Question: 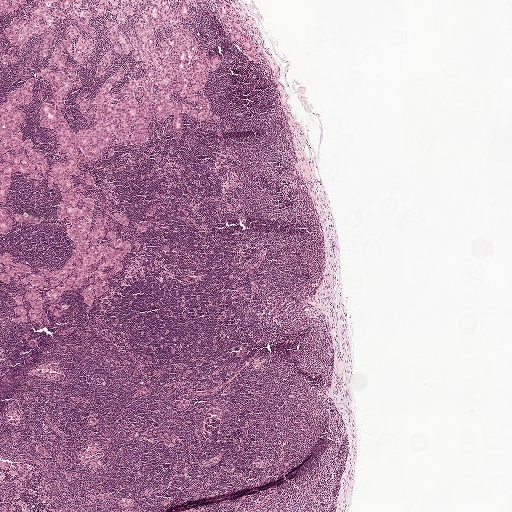
H&E-stained section of a sentinel lymph node (breast cancer), from a whole-slide image, viewed at about 2.5×: the field is about 2.0 mm across.
Roughly what share of this field is metastatic tumour?

Choices:
 (A) about 25% to 45%
 (B) none: no tumour is outlined
 (C) about 5% or less
 (D) about 10% to 20%
 (E) about 50% or more

Answer: (D) about 10% to 20%
About 15% of the field is tumour.
Boundaries of seven metastatic tumour regions, simplified and listed clockwise, largest first: region 1: (38, 0), (201, 0), (183, 23), (220, 57), (200, 90), (221, 123), (155, 120), (144, 143), (85, 165), (94, 184), (71, 180), (131, 251), (89, 305), (85, 284), (65, 290), (55, 316), (40, 289), (36, 323), (29, 286), (0, 281), (0, 254), (37, 275), (72, 244), (45, 180), (14, 174), (0, 206), (0, 104), (40, 76), (24, 138), (50, 170), (68, 164), (36, 114), (70, 20), (41, 59), (41, 36), (18, 47), (2, 32); region 2: (217, 0), (235, 0), (234, 4), (235, 9), (249, 30), (249, 37), (253, 38), (260, 49), (261, 59), (261, 62), (251, 61), (240, 50), (226, 27), (219, 18), (219, 5); region 3: (0, 207), (8, 213), (10, 218), (13, 212), (21, 211), (35, 215), (40, 219), (40, 223), (37, 225), (13, 222), (8, 234), (4, 235), (0, 234); region 4: (0, 0), (24, 0), (17, 7), (15, 14), (8, 16), (0, 21); region 5: (19, 294), (20, 296), (26, 317), (25, 323), (20, 324), (16, 324), (12, 322), (11, 320), (13, 318), (18, 316), (18, 315), (14, 313), (13, 310), (14, 306), (17, 304), (16, 302), (14, 301), (13, 297), (14, 295); region 6: (4, 54), (9, 54), (15, 56), (18, 59), (13, 64), (8, 66), (5, 66), (1, 66), (0, 64), (1, 59); region 7: (115, 213), (121, 214), (125, 216), (127, 219), (128, 222), (128, 225), (125, 226), (121, 226), (118, 225), (112, 220).
Region 1 encloses a non-tumour hole of about 10% of its area.